Question: 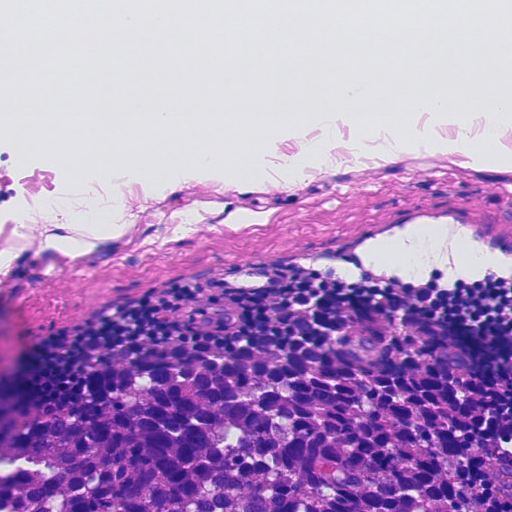
About what magnification does this crop show?

Choices:
 (A) about 5×
 (B) about 40×
 (C) about 10×
 (D) about 20×
 (E) about 2.5×

Answer: (D) about 20×
Lymph node section stained with H&E, from a whole-slide image of a breast-cancer sentinel node. Magnification about 20×, about 0.23 mm across the frame.
Boundaries of two metastatic tumour regions, simplified and listed clockwise, largest first: region 1: (198, 338), (324, 350), (355, 354), (422, 414), (474, 511), (0, 511), (0, 440), (108, 367); region 2: (324, 290), (376, 296), (424, 319), (464, 348), (494, 398), (466, 433), (432, 424), (406, 392), (400, 365), (338, 344), (308, 315).
Tumour covers about 30% of the frame.